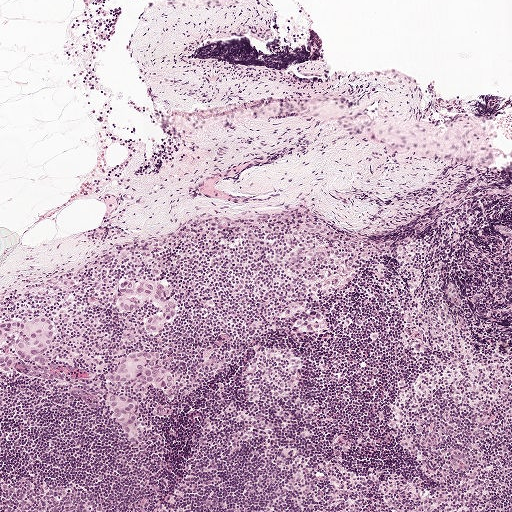
A 1-mm field of an H&E-stained sentinel lymph node from a breast-cancer patient (whole-slide image), shown at about 5×.
Question: Describe where the metastatic carcinoma lies in this crop.
Answer: Boundaries of seven metastatic tumour regions, simplified and listed clockwise, largest first: region 1: (41, 314), (52, 321), (54, 325), (54, 332), (49, 348), (42, 354), (37, 354), (30, 361), (14, 365), (10, 374), (0, 373), (0, 320), (4, 316), (16, 319); region 2: (121, 277), (156, 280), (166, 284), (178, 304), (175, 319), (151, 333), (146, 332), (142, 326), (147, 317), (157, 310), (156, 304), (144, 300), (130, 314), (121, 313), (116, 309), (113, 302), (116, 294), (115, 285); region 3: (149, 351), (159, 352), (160, 367), (169, 370), (173, 376), (171, 387), (165, 390), (159, 390), (137, 380), (127, 384), (116, 383), (114, 373), (118, 365), (133, 353); region 4: (105, 392), (129, 398), (137, 402), (137, 436), (135, 443), (127, 440), (108, 403), (100, 398); region 5: (306, 248), (321, 248), (324, 251), (324, 256), (307, 269), (289, 268), (286, 263), (289, 258); region 6: (315, 311), (319, 311), (323, 316), (323, 328), (314, 331), (304, 331), (296, 328), (294, 322), (298, 318), (309, 318); region 7: (301, 222), (314, 222), (329, 227), (334, 235), (334, 238), (330, 239), (322, 237), (310, 232), (300, 225).
About 5% of this field is tumour.